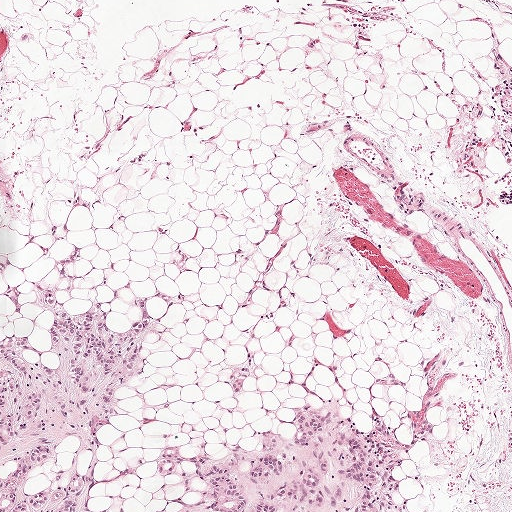
Lymph node section stained with H&E, from a whole-slide image of a breast-cancer sentinel node. Magnification about 5×, about 1 mm across the frame.
Outlines of three tumour regions, largest first (closed clockwise paths, crop pixels): region 1: (72, 244), (80, 257), (56, 294), (67, 310), (96, 302), (123, 329), (142, 294), (152, 306), (145, 367), (121, 382), (120, 410), (92, 466), (94, 508), (107, 511), (0, 511), (0, 338), (25, 335), (41, 357), (24, 361), (56, 367), (43, 307), (32, 300), (52, 284), (49, 261); region 2: (312, 405), (354, 421), (379, 442), (388, 459), (392, 498), (415, 511), (158, 511), (169, 507), (183, 479), (157, 473), (154, 458), (171, 446), (195, 457), (225, 458), (224, 444), (272, 427), (298, 406); region 3: (236, 366), (248, 367), (248, 368), (248, 378), (242, 383), (242, 388), (246, 389), (246, 391), (236, 397), (233, 397), (230, 387), (223, 382).
Tumour covers about 15% of the frame.